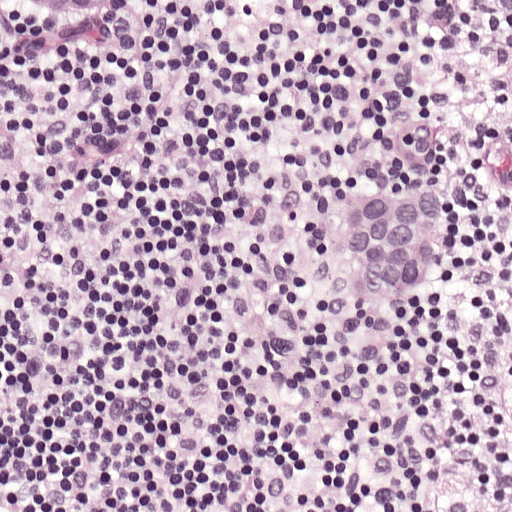
H&E-stained section of a sentinel lymph node (breast cancer), from a whole-slide image, viewed at about 20×: the field is about 0.25 mm across.
Outlines of four tumour regions, largest first (closed clockwise paths, crop pixels): region 1: (446, 152), (480, 188), (464, 231), (425, 270), (384, 290), (332, 299), (290, 274), (299, 228), (333, 190); region 2: (0, 0), (143, 0), (142, 7), (98, 38), (46, 42), (5, 17); region 3: (473, 0), (511, 0), (511, 15), (485, 12); region 4: (511, 486), (511, 511), (504, 511), (510, 488).
The annotated tumour makes up about 10% of the crop.